This is a crop of a whole-slide image: an H&E-stained breast-cancer sentinel lymph node section at roughly 40× magnification (the crop spans about 0.12 mm).
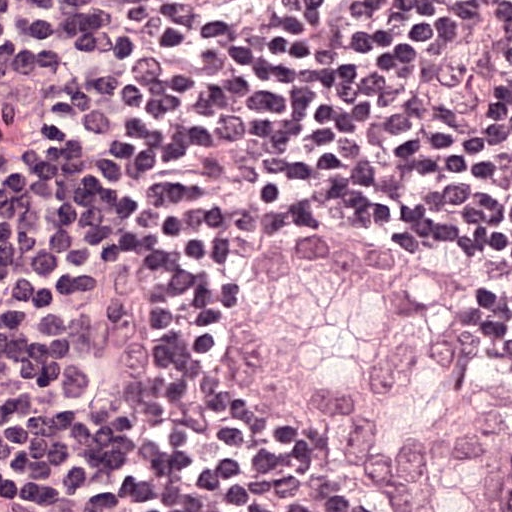
One metastatic tumour region; its boundary, reduced to 8 corners and listed clockwise: (328, 210), (496, 296), (511, 322), (511, 511), (374, 511), (287, 392), (196, 346), (250, 237).
The annotated tumour makes up about 25% of the crop.